Question: 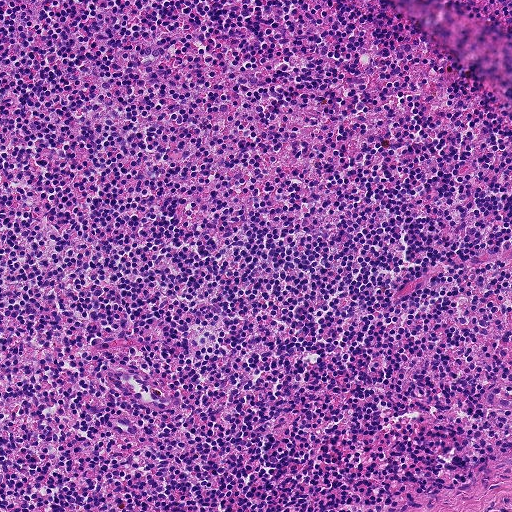
Lymph node section stained with H&E, from a whole-slide image of a breast-cancer sentinel node. Magnification about 10×, about 0.46 mm across the frame.
What fraction of the image area is metastatic tumour?

Choices:
 (A) about 10% to 20%
 (B) none: no tumour is outlined
 (C) about 25% to 45%
 (D) about 50% or more
 (E) about 5% or less

Answer: (B) none: no tumour is outlined
No metastatic tumour is outlined in this field.